H&E-stained section of a sentinel lymph node (breast cancer), from a whole-slide image, viewed at about 10×: the field is about 0.5 mm across.
Image:
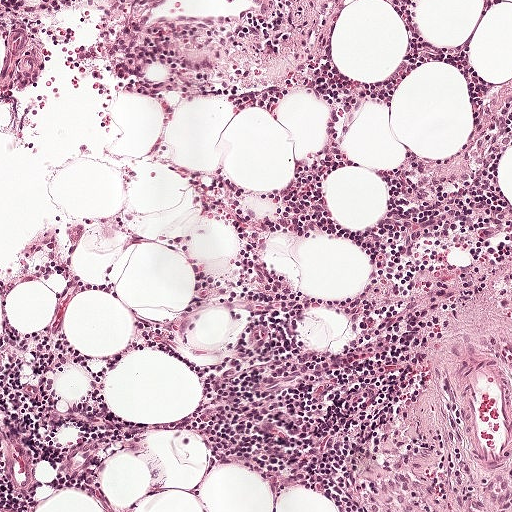
Question:
Does this lymph node field contain metastatic tumour?
Answer:
No. No metastatic tumour is outlined in this field.